H&E-stained section of a sentinel lymph node (breast cancer), from a whole-slide image, viewed at about 2.5×: the field is about 2.0 mm across.
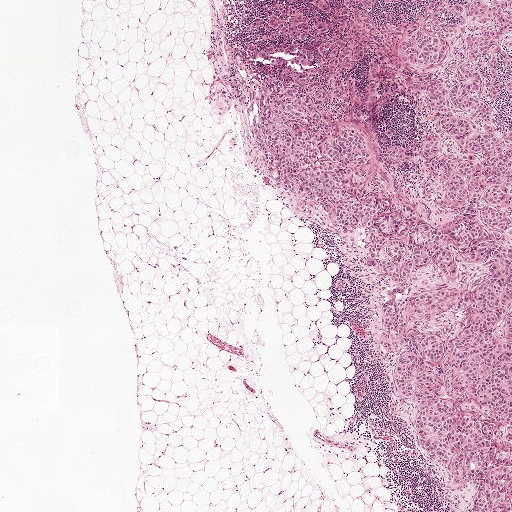
Question: Where is the metastatic tumour in this field? Give each region's outline as (x, y) pixel points.
Answer: One metastatic tumour region; its boundary, reduced to 15 corners and listed clockwise: (270, 0), (511, 0), (511, 511), (467, 511), (472, 491), (440, 478), (391, 384), (378, 341), (383, 289), (332, 227), (297, 214), (261, 175), (249, 104), (227, 72), (234, 26).
Tumour covers about 35% of the frame.